Image:
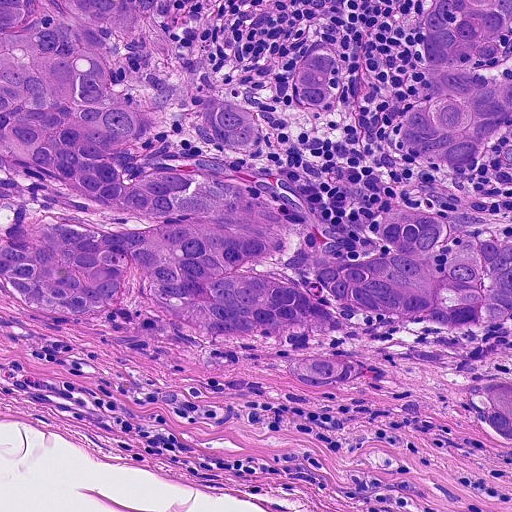
H&E-stained section of a sentinel lymph node (breast cancer), from a whole-slide image, viewed at about 20×: the field is about 0.23 mm across.
Question:
Outline the metastatic carcinoma in this image, as closed paths of (x, y) pixel coordinates.
Answer:
Boundaries of two metastatic tumour regions, simplified and listed clockwise, largest first: region 1: (0, 0), (179, 0), (116, 38), (120, 84), (186, 149), (207, 108), (251, 96), (338, 258), (374, 261), (355, 219), (384, 184), (453, 214), (394, 152), (434, 0), (511, 0), (511, 125), (456, 202), (511, 241), (505, 329), (168, 328), (129, 292), (39, 308), (0, 289); region 2: (511, 380), (511, 439), (494, 435), (478, 408), (482, 382).
The annotated tumour makes up about 45% of the crop.